This is a crop of a whole-slide image: an H&E-stained breast-cancer sentinel lymph node section at roughly 10× magnification (the crop spans about 0.5 mm).
Question: 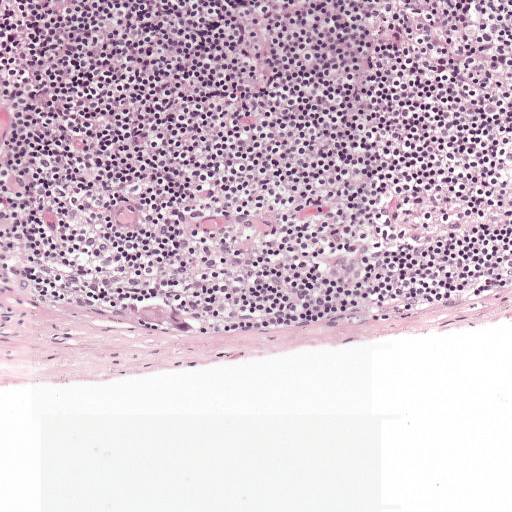
Estimate the proportion of this field that is metastatic tumour.

Choices:
 (A) about 50% or more
 (B) about 5% or less
 (C) about 10% to 20%
 (D) about 25% to 45%
 (E) none: no tumour is outlined

Answer: (B) about 5% or less
Under 5% of the field is tumour.
Tumour region outline (a closed clockwise path, crop pixels): (129, 301), (136, 303), (138, 310), (147, 306), (160, 305), (172, 307), (184, 314), (192, 324), (191, 332), (175, 330), (140, 319), (127, 312).